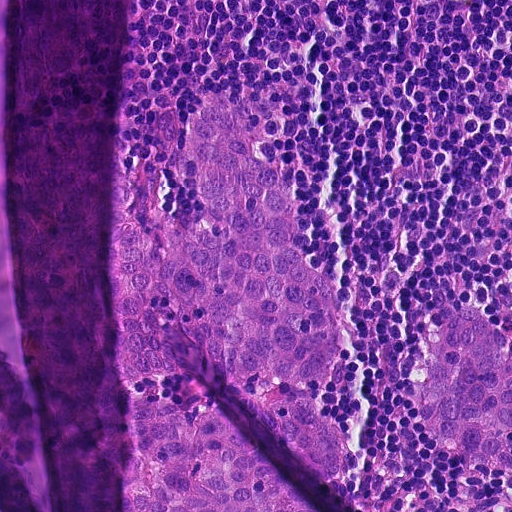
A 0.23-mm field of an H&E-stained sentinel lymph node from a breast-cancer patient (whole-slide image), shown at about 20×.
Question: Is any metastatic breast cancer visible in this crop?
Answer: Yes.
Two metastatic tumour regions, each outlined as a closed clockwise path in crop pixels (x, y), largest first: region 1: (225, 85), (294, 192), (338, 316), (328, 378), (282, 390), (340, 426), (367, 510), (225, 338), (158, 323), (158, 347), (304, 511), (130, 511), (116, 374), (119, 150), (122, 160), (154, 157), (173, 222), (210, 228), (191, 202), (186, 134), (195, 100); region 2: (460, 296), (486, 312), (505, 337), (511, 360), (511, 478), (496, 474), (472, 454), (424, 439), (414, 410), (418, 378), (442, 320).
About 30% of this field is tumour.